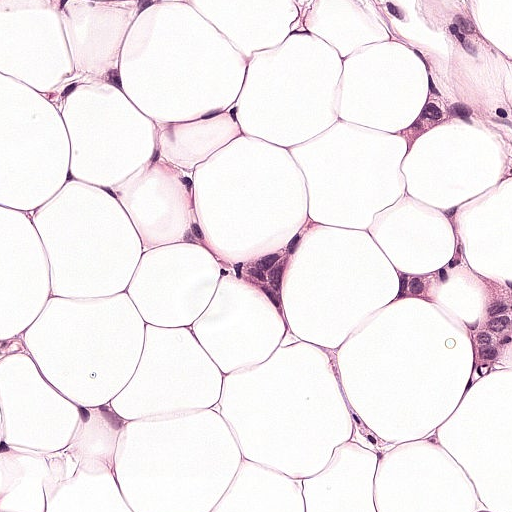
This is a crop of a whole-slide image: an H&E-stained breast-cancer sentinel lymph node section at roughly 20× magnification (the crop spans about 0.25 mm).
Two metastatic tumour regions, each outlined as a closed clockwise path in crop pixels (x, y), largest first: region 1: (444, 250), (511, 266), (511, 342), (508, 353), (481, 373), (466, 370), (458, 352), (460, 310), (475, 283), (464, 276), (451, 277), (427, 303), (401, 302), (386, 294), (388, 279), (392, 279), (405, 262), (431, 264); region 2: (308, 207), (323, 207), (323, 220), (308, 248), (296, 284), (292, 302), (294, 332), (253, 294), (227, 276), (214, 260), (218, 255), (248, 248), (275, 226).
The annotated tumour makes up about 5% of the crop.